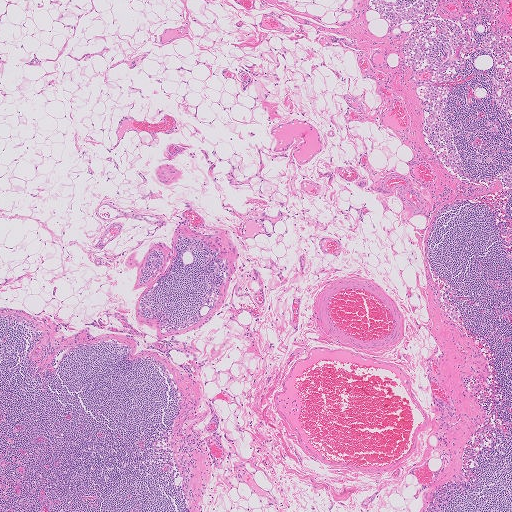
Lymph node section stained with H&E, from a whole-slide image of a breast-cancer sentinel node. Magnification about 2.5×, about 2.0 mm across the frame.